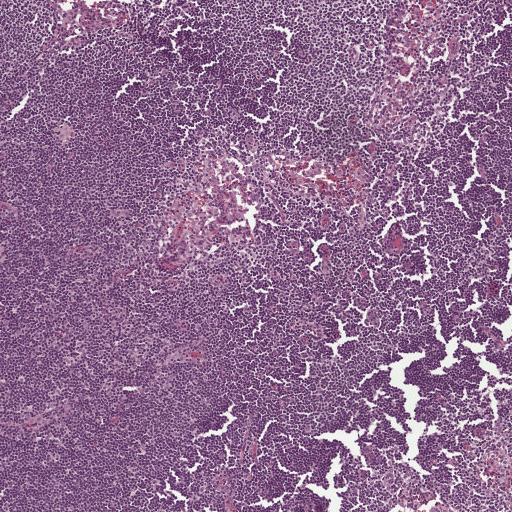
H&E-stained section of a sentinel lymph node (breast cancer), from a whole-slide image, viewed at about 5×: the field is about 1 mm across.